A 0.26-mm field of an H&E-stained sentinel lymph node from a breast-cancer patient (whole-slide image), shown at about 20×.
Question: 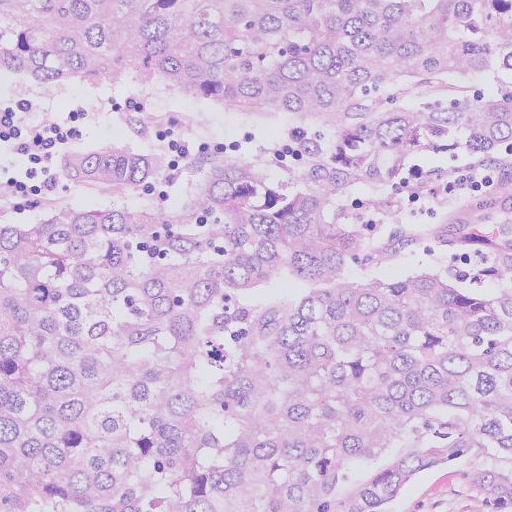
Estimate the proportion of this field that is metastatic tumour.

Choices:
 (A) none: no tumour is outlined
 (B) about 25% to 45%
 (C) about 5% or less
 (D) about 10% to 20%
 (E) about 50% or more

Answer: (E) about 50% or more
Over 95% of the field is tumour.
One metastatic tumour region; its boundary, reduced to 9 corners and listed clockwise: (0, 0), (511, 0), (511, 511), (0, 511), (0, 201), (30, 192), (80, 114), (130, 98), (0, 86).